Question: 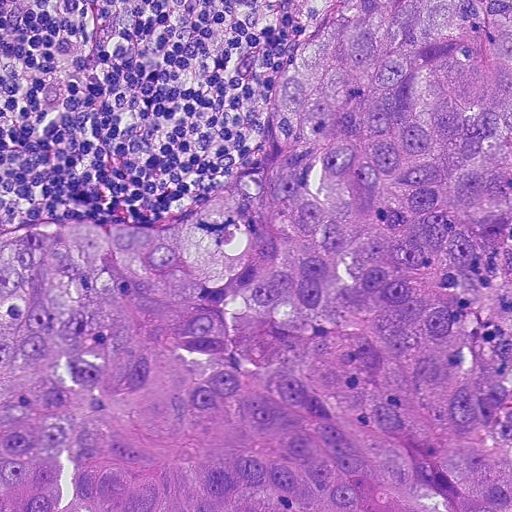
This is a crop of a whole-slide image: an H&E-stained breast-cancer sentinel lymph node section at roughly 20× magnification (the crop spans about 0.23 mm).
Roughly what share of this field is metastatic tumour?

Choices:
 (A) none: no tumour is outlined
 (B) about 25% to 45%
 (C) about 5% or less
 (D) about 50% or more
 (E) about 10% to 20%

Answer: (D) about 50% or more
About 80% of the field is tumour.
Tumour region outline (a closed clockwise path, crop pixels): (326, 0), (511, 0), (511, 511), (0, 511), (0, 226), (178, 220), (209, 200), (254, 147), (294, 43).